Image:
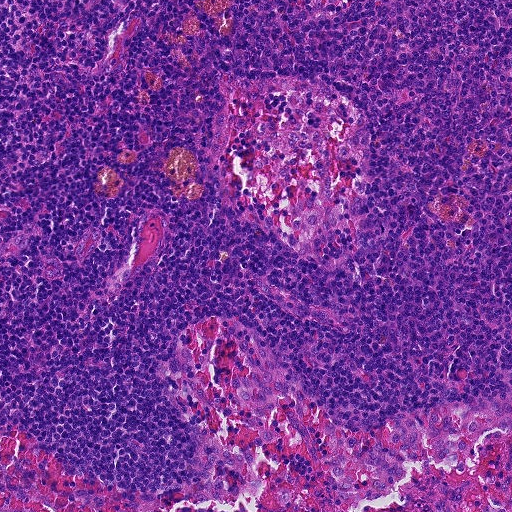
Lymph node section stained with H&E, from a whole-slide image of a breast-cancer sentinel node. Magnification about 10×, about 0.46 mm across the frame.
Question:
Does this lymph node field contain metastatic tumour?
Answer:
No: no metastatic tumour is outlined anywhere in this field.